Question: 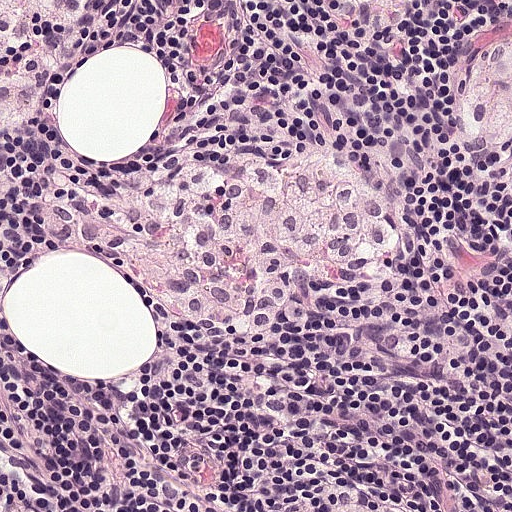
Which magnification is this H&E lymph node field most likely shown at?

Choices:
 (A) about 5×
 (B) about 2.5×
 (C) about 40×
 (D) about 20×
 (E) about 10×

Answer: (D) about 20×
Lymph node section stained with H&E, from a whole-slide image of a breast-cancer sentinel node. Magnification about 20×, about 0.25 mm across the frame.